Image:
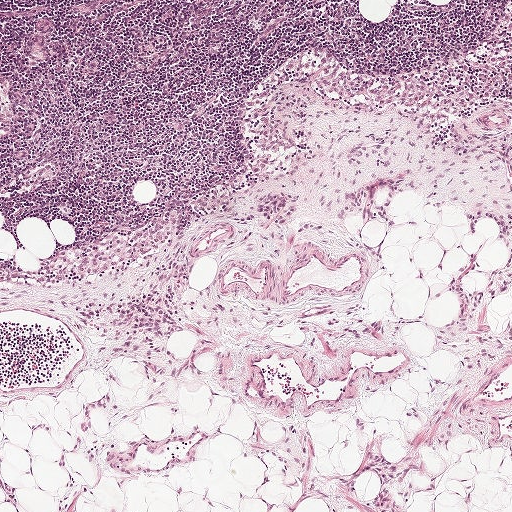
Lymph node section stained with H&E, from a whole-slide image of a breast-cancer sentinel node. Magnification about 5×, about 1 mm across the frame.
Question:
Does this lymph node field contain metastatic tumour?
Answer:
No: no metastatic tumour is outlined anywhere in this field.